H&E-stained section of a sentinel lymph node (breast cancer), from a whole-slide image, viewed at about 10×: the field is about 0.46 mm across.
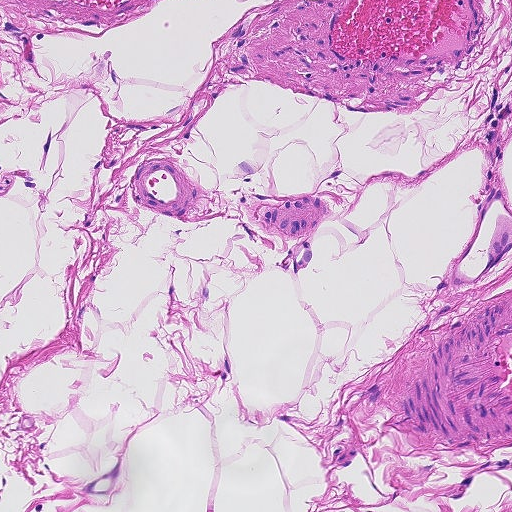
Question: Is any metastatic breast cancer visible in this crop?
Answer: No, this field holds no outlined metastasis.